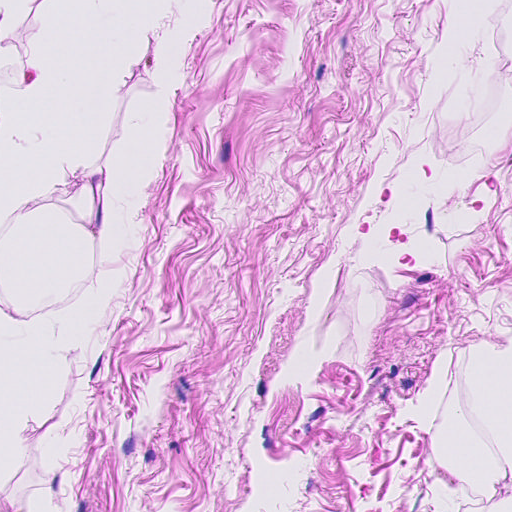
Lymph node section stained with H&E, from a whole-slide image of a breast-cancer sentinel node. Magnification about 20×, about 0.23 mm across the frame.